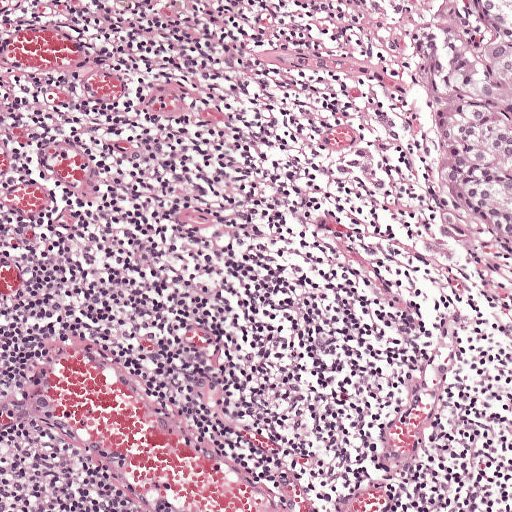
Lymph node section stained with H&E, from a whole-slide image of a breast-cancer sentinel node. Magnification about 10×, about 0.5 mm across the frame.
Question: Where is the metastatic tumour in this field? Give each region's outline as (x, y) pixel points.
Answer: Outlines of two tumour regions, largest first (closed clockwise paths, crop pixels): region 1: (466, 0), (511, 0), (511, 256), (481, 255), (455, 242), (438, 218), (452, 102), (448, 73), (464, 48), (470, 18); region 2: (364, 146), (378, 170), (361, 175), (342, 176), (333, 163).
About 5% of this field is tumour.